A 1-mm field of an H&E-stained sentinel lymph node from a breast-cancer patient (whole-slide image), shown at about 5×.
Image:
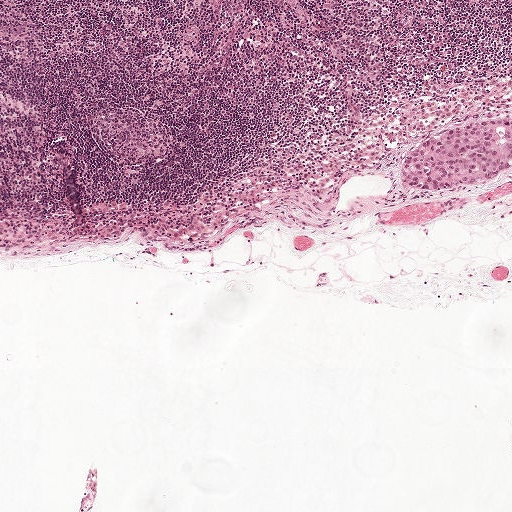
Question:
Where is the metastatic tumour in this field? Give each region's outline as (x, y) pixel points.
Answer:
Metastatic tumour outline, simplified to 10 points and listed clockwise in crop pixels (x, y): (486, 113), (511, 117), (511, 175), (461, 187), (426, 189), (412, 185), (399, 175), (398, 160), (405, 146), (459, 121).
About 5% of this field is tumour.